Question: 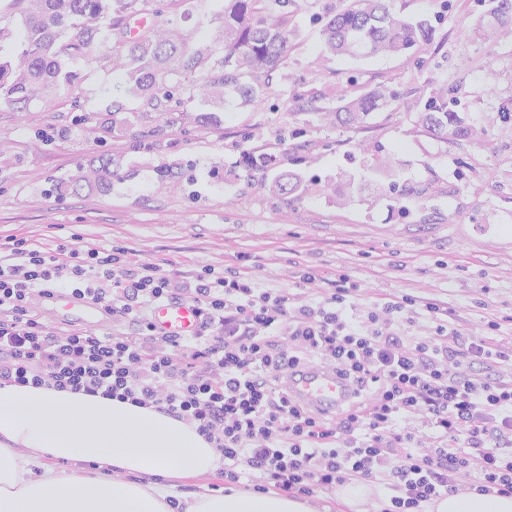
At roughly what magnification is this field shown?

Choices:
 (A) about 10×
 (B) about 20×
 (C) about 2.5×
 (D) about 40×
 (E) about 5×

Answer: (B) about 20×
Lymph node section stained with H&E, from a whole-slide image of a breast-cancer sentinel node. Magnification about 20×, about 0.26 mm across the frame.
Metastatic tumour outline, simplified to 5 points and listed clockwise in crop pixels (x, y): (0, 0), (511, 0), (511, 252), (232, 196), (0, 191).
About 40% of this field is tumour.